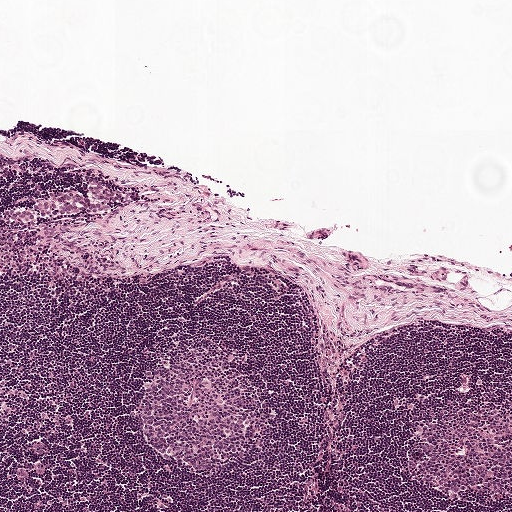
Lymph node section stained with H&E, from a whole-slide image of a breast-cancer sentinel node. Magnification about 5×, about 1 mm across the frame.
Metastatic tumour is annotated in this field.
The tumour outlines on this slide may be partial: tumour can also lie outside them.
Metastatic tumour outline, simplified to 19 points and listed clockwise in crop pixels (x, y): (102, 185), (124, 198), (112, 201), (112, 208), (107, 212), (81, 210), (57, 217), (39, 217), (30, 222), (21, 219), (9, 219), (5, 213), (10, 208), (30, 206), (51, 191), (76, 190), (86, 195), (88, 194), (88, 186).
Under 5% of the image area is annotated as tumour.